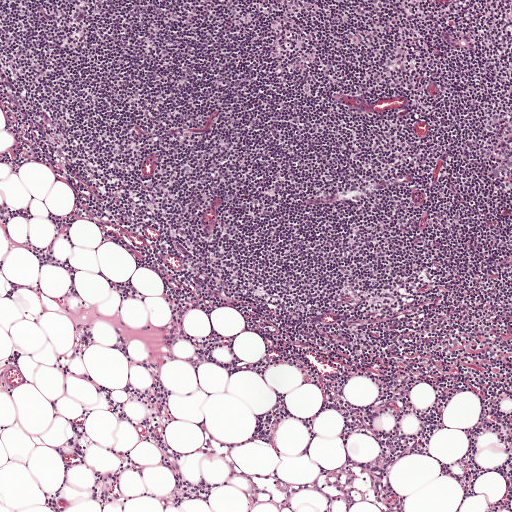
H&E-stained section of a sentinel lymph node (breast cancer), from a whole-slide image, viewed at about 5×: the field is about 1 mm across.
One metastatic tumour region; its boundary, reduced to 10 corners and listed clockwise: (444, 30), (456, 30), (466, 33), (476, 39), (478, 48), (477, 54), (472, 54), (458, 52), (440, 37), (440, 32).
Under 5% of the image area is annotated as tumour.